Question: 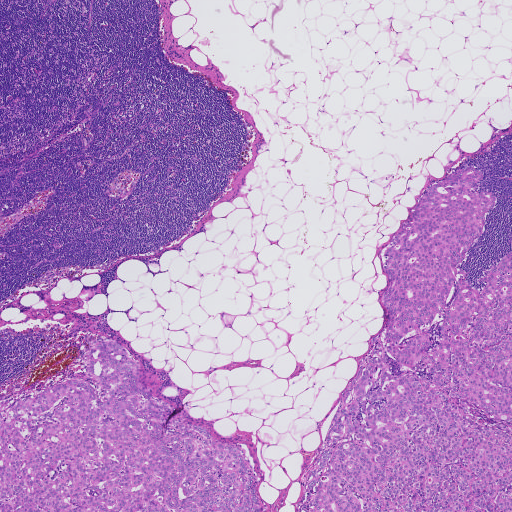
Which magnification is this H&E lymph node field most likely shown at?

Choices:
 (A) about 5×
 (B) about 40×
 (C) about 10×
 (D) about 20×
 (E) about 2.5×

Answer: (E) about 2.5×
This is a crop of a whole-slide image: an H&E-stained breast-cancer sentinel lymph node section at roughly 2.5× magnification (the crop spans about 1.9 mm).
Boundaries of two metastatic tumour regions, simplified and listed clockwise, largest first: region 1: (474, 166), (485, 174), (473, 191), (492, 191), (496, 204), (457, 266), (481, 291), (486, 269), (508, 252), (511, 511), (298, 511), (342, 393), (387, 318), (380, 251), (420, 194); region 2: (93, 338), (120, 343), (141, 363), (154, 394), (245, 451), (265, 511), (0, 511), (0, 397), (88, 379), (85, 356).
About 30% of this field is tumour.